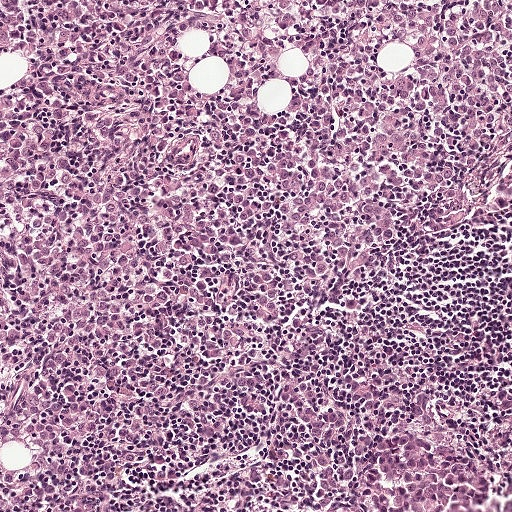
H&E-stained section of a sentinel lymph node (breast cancer), from a whole-slide image, viewed at about 10×: the field is about 0.5 mm across.
Question: Which parts of this field are metastatic tumour?
Answer: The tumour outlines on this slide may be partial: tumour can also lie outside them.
Metastatic tumour outline, simplified to 11 points and listed clockwise in crop pixels (x, y): (511, 0), (511, 155), (406, 216), (357, 269), (272, 329), (162, 384), (184, 312), (257, 226), (269, 174), (318, 98), (356, 1).
About 20% of the image area is annotated as tumour.